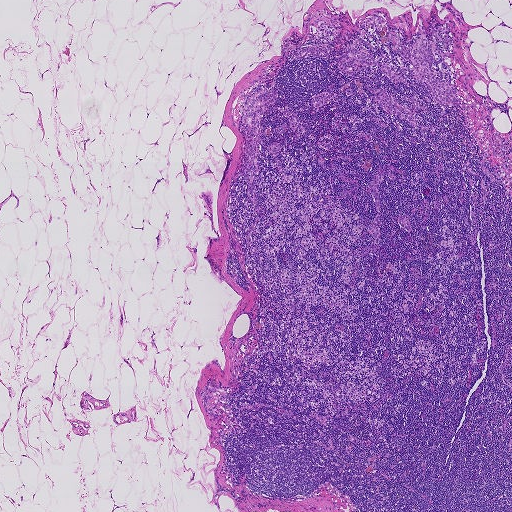
This is a crop of a whole-slide image: an H&E-stained breast-cancer sentinel lymph node section at roughly 2.5× magnification (the crop spans about 1.9 mm).
Outlines of the eight largest metastatic tumour regions, each a closed clockwise path in crop pixels (x, y), largest first: region 1: (422, 36), (432, 37), (437, 48), (442, 53), (447, 54), (446, 58), (440, 55), (434, 55), (432, 68), (442, 71), (442, 79), (455, 89), (457, 102), (450, 107), (442, 106), (434, 102), (431, 88), (413, 80), (410, 64), (394, 52), (394, 46), (399, 44), (407, 46), (414, 45); region 2: (270, 89), (276, 91), (278, 97), (277, 100), (265, 106), (259, 114), (262, 117), (256, 135), (254, 148), (258, 153), (252, 192), (255, 202), (252, 202), (251, 192), (242, 176), (241, 168), (246, 152), (242, 119), (246, 106), (258, 94); region 3: (385, 88), (388, 93), (395, 95), (395, 100), (399, 105), (406, 104), (411, 109), (414, 108), (412, 102), (404, 98), (415, 99), (419, 108), (413, 112), (418, 113), (418, 116), (422, 118), (414, 122), (418, 128), (413, 130), (411, 124), (405, 120), (396, 115), (390, 117), (380, 105), (377, 106), (376, 102), (373, 103), (372, 99), (376, 89), (377, 91); region 4: (357, 40), (358, 52), (366, 52), (373, 57), (375, 63), (370, 65), (359, 64), (351, 74), (344, 72), (335, 65), (338, 57); region 5: (382, 169), (383, 181), (380, 183), (377, 192), (380, 202), (378, 211), (380, 220), (378, 226), (380, 232), (378, 238), (374, 238), (367, 228), (377, 214), (374, 199), (369, 190), (368, 184), (373, 180), (377, 171); region 6: (314, 46), (320, 48), (324, 46), (326, 48), (327, 54), (327, 56), (322, 57), (314, 56), (310, 53), (300, 59), (296, 59), (295, 54), (298, 50), (304, 48); region 7: (387, 58), (390, 61), (390, 65), (392, 66), (391, 69), (392, 72), (398, 73), (400, 75), (405, 79), (407, 83), (406, 83), (400, 82), (395, 82), (392, 81), (379, 69), (379, 68), (386, 64), (387, 61), (386, 59); region 8: (320, 92), (330, 92), (332, 92), (336, 94), (331, 99), (326, 101), (319, 106), (317, 106), (312, 104), (311, 102), (313, 98).
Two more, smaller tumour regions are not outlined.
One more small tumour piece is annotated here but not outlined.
About 5% of this field is tumour.